A 1-mm field of an H&E-stained sentinel lymph node from a breast-cancer patient (whole-slide image), shown at about 5×.
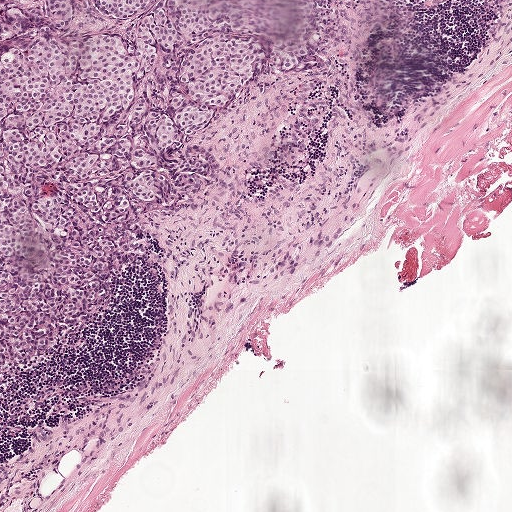
Question: Is any metastatic breast cancer visible in this crop?
Answer: Yes.
The outlined metastatic tumour's edge, as a closed clockwise path of 11 points: (0, 0), (332, 0), (312, 53), (232, 91), (202, 121), (197, 140), (219, 160), (217, 181), (143, 220), (89, 325), (0, 373).
About 25% of this field is tumour.